A 0.23-mm field of an H&E-stained sentinel lymph node from a breast-cancer patient (whole-slide image), shown at about 20×.
Question: 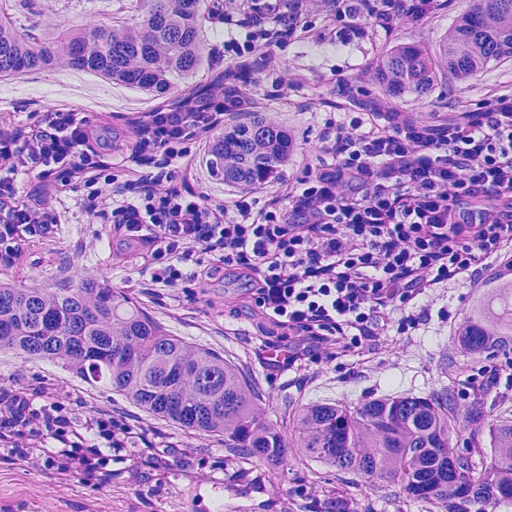
Roughly what share of this field is metastatic tumour?

Choices:
 (A) about 5% or less
 (B) about 25% to 45%
 (C) about 50% or more
 (D) about 10% to 20%
 (E) none: no tumour is outlined

Answer: (B) about 25% to 45%
About 45% of the field is tumour.
Outlines of two tumour regions, largest first (closed clockwise paths, crop pixels): region 1: (511, 239), (511, 510), (450, 511), (407, 490), (270, 469), (0, 353), (0, 269), (53, 244), (247, 372), (311, 396), (409, 390), (432, 368), (467, 276); region 2: (0, 0), (511, 0), (511, 86), (429, 128), (362, 110), (324, 116), (292, 178), (261, 193), (227, 191), (204, 165), (202, 130), (263, 97), (238, 77), (171, 100), (70, 73), (0, 80).